A 0.12-mm field of an H&E-stained sentinel lymph node from a breast-cancer patient (whole-slide image), shown at about 40×.
Question: 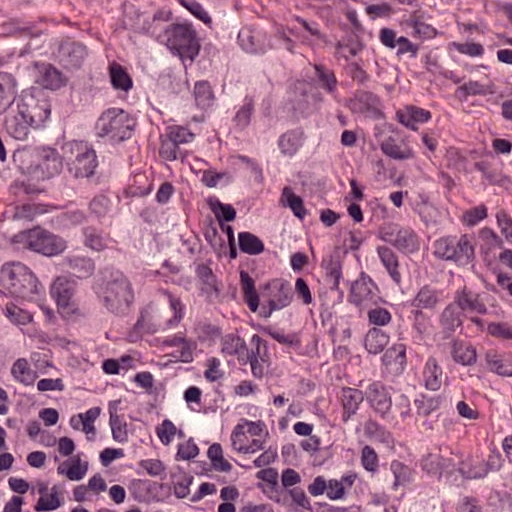
Roughly what share of this field is metastatic tumour?

Choices:
 (A) none: no tumour is outlined
 (B) about 50% or more
 (C) about 5% or less
 (D) about 10% to 20%
 (E) about 25% to 45%

Answer: (E) about 25% to 45%
About 45% of the field is tumour.
One metastatic tumour region; its boundary, reduced to 10 corners and listed clockwise: (281, 2), (344, 67), (352, 111), (303, 236), (203, 371), (78, 401), (19, 399), (0, 386), (0, 34), (44, 11).